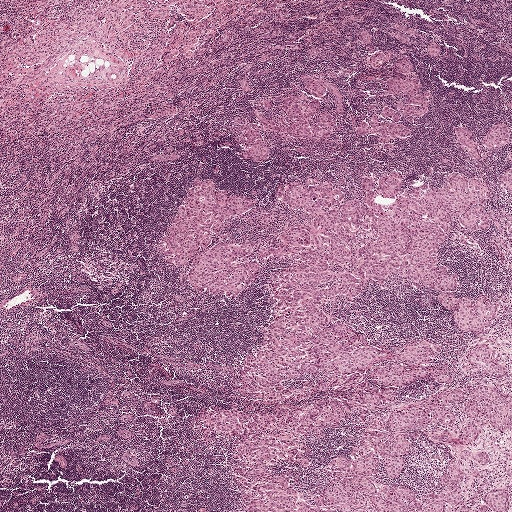
Lymph node section stained with H&E, from a whole-slide image of a breast-cancer sentinel node. Magnification about 2.5×, about 2.0 mm across the frame.
This field holds annotated metastatic tumour.
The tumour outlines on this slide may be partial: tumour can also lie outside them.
Outlines of five tumour regions, largest first (closed clockwise paths, crop pixels): region 1: (322, 250), (332, 272), (362, 288), (320, 300), (330, 322), (365, 332), (380, 350), (436, 341), (442, 351), (429, 364), (446, 359), (452, 381), (366, 380), (296, 402), (241, 391), (238, 370), (264, 346), (279, 311), (271, 296), (302, 251); region 2: (194, 178), (212, 180), (217, 189), (228, 190), (229, 197), (249, 197), (256, 198), (259, 203), (226, 220), (222, 231), (214, 235), (214, 244), (202, 248), (187, 265), (174, 267), (165, 261), (162, 245); region 3: (248, 240), (254, 245), (242, 261), (257, 260), (260, 264), (260, 269), (256, 279), (243, 296), (231, 299), (222, 294), (215, 296), (189, 286), (187, 274), (196, 255), (218, 243), (238, 243); region 4: (288, 96), (309, 101), (321, 101), (321, 106), (310, 119), (310, 125), (313, 128), (315, 118), (322, 112), (325, 111), (329, 113), (333, 121), (333, 126), (329, 137), (322, 140), (312, 137), (302, 140), (286, 131), (287, 119), (280, 108), (281, 102); region 5: (511, 167), (511, 192), (506, 192), (498, 183), (499, 177), (503, 172), (504, 170), (506, 169).
The annotated tumour makes up about 10% of the crop.